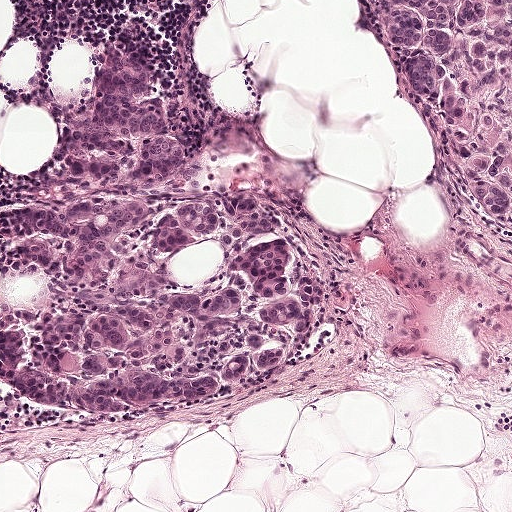
This is a crop of a whole-slide image: an H&E-stained breast-cancer sentinel lymph node section at roughly 10× magnification (the crop spans about 0.5 mm).
Outlines of two tumour regions, largest first (closed clockwise paths, crop pixels): region 1: (128, 48), (188, 167), (219, 192), (258, 191), (278, 207), (314, 325), (314, 341), (275, 378), (228, 401), (114, 427), (0, 395), (0, 313), (42, 316), (54, 296), (26, 254), (24, 225), (33, 208), (82, 206), (61, 170), (101, 77); region 2: (358, 0), (511, 0), (511, 238), (454, 188).
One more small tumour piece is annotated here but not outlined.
About 35% of this field is tumour.